Question: 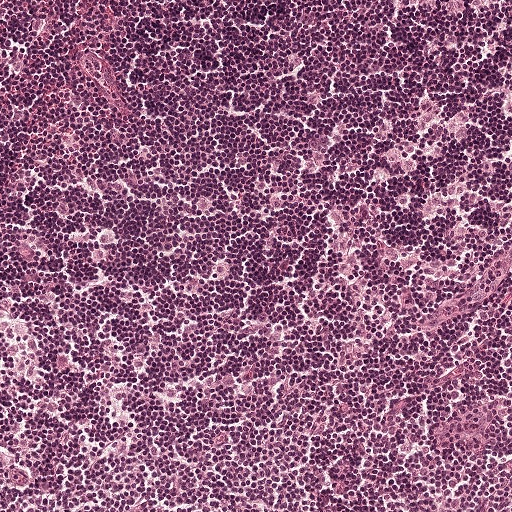
H&E-stained section of a sentinel lymph node (breast cancer), from a whole-slide image, viewed at about 10×: the field is about 0.5 mm across.
About how much of this crop is taken up by metastatic carcinoma?

Choices:
 (A) about 5% or less
 (B) none: no tumour is outlined
 (C) about 50% or more
 (D) about 10% to 20%
 (E) about 25% to 45%

Answer: (B) none: no tumour is outlined
No metastatic tumour is outlined in this field.